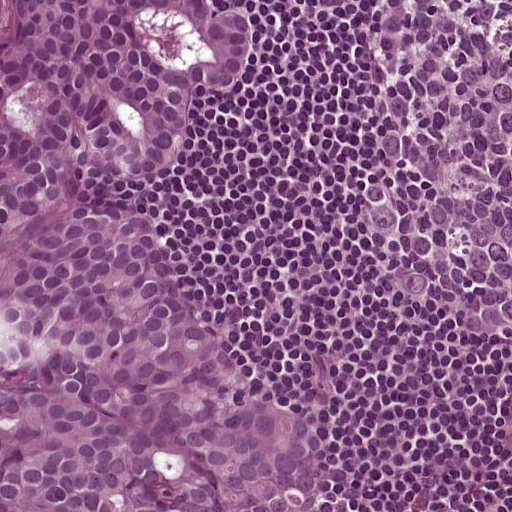
A 0.25-mm field of an H&E-stained sentinel lymph node from a breast-cancer patient (whole-slide image), shown at about 20×.
Metastatic tumour outline, simplified to 9 points and listed clockwise in crop pixels (x, y): (0, 0), (271, 0), (278, 13), (242, 88), (165, 158), (214, 320), (289, 386), (340, 511), (0, 511).
Tumour covers about 50% of the frame.